Lymph node section stained with H&E, from a whole-slide image of a breast-cancer sentinel node. Magnification about 20×, about 0.25 mm across the frame.
Image:
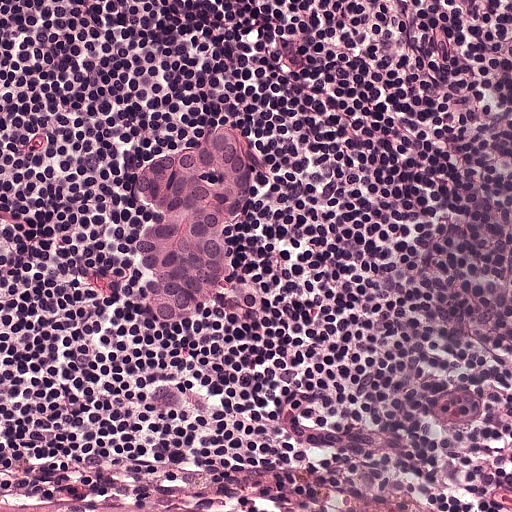
Question:
Is there metastatic carcinoma in this field?
Answer:
Yes.
Metastatic tumour outline, simplified to 15 points and listed clockwise in crop pixels (x, y): (221, 127), (237, 136), (250, 158), (251, 191), (245, 213), (222, 237), (222, 286), (216, 308), (187, 326), (166, 328), (148, 316), (135, 274), (142, 226), (130, 198), (154, 158).
About 5% of this field is tumour.